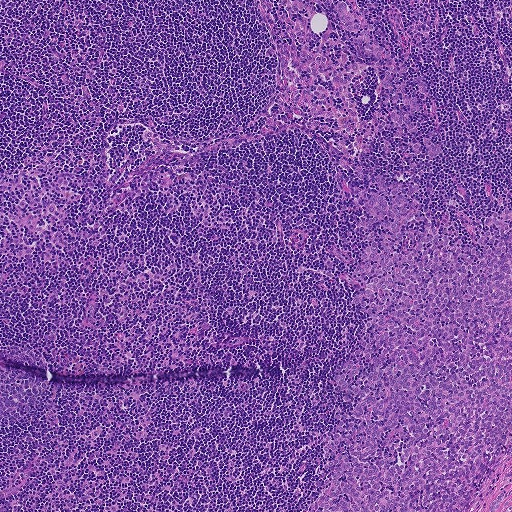
This is a crop of a whole-slide image: an H&E-stained breast-cancer sentinel lymph node section at roughly 5× magnification (the crop spans about 0.93 mm).
Outlines of two tumour regions, largest first (closed clockwise paths, crop pixels): region 1: (376, 173), (402, 193), (421, 188), (411, 197), (452, 245), (472, 249), (459, 215), (507, 209), (511, 511), (301, 511), (326, 485), (332, 414), (360, 397), (340, 393), (333, 368), (369, 362), (352, 351), (368, 318), (347, 283), (369, 242), (359, 221), (372, 216), (362, 198); region 2: (346, 0), (379, 31), (394, 66), (407, 65), (402, 80), (418, 75), (424, 82), (429, 89), (425, 96), (414, 82), (407, 87), (426, 111), (409, 119), (419, 142), (430, 130), (437, 134), (430, 140), (442, 144), (436, 158), (431, 159), (423, 146), (418, 158), (412, 156), (399, 137), (388, 154), (380, 152), (382, 142), (398, 129), (381, 136), (380, 120), (403, 109), (403, 104), (388, 99), (382, 87), (385, 62), (361, 52), (355, 31), (350, 32), (337, 9).
Tumour covers about 20% of the frame.